Question: 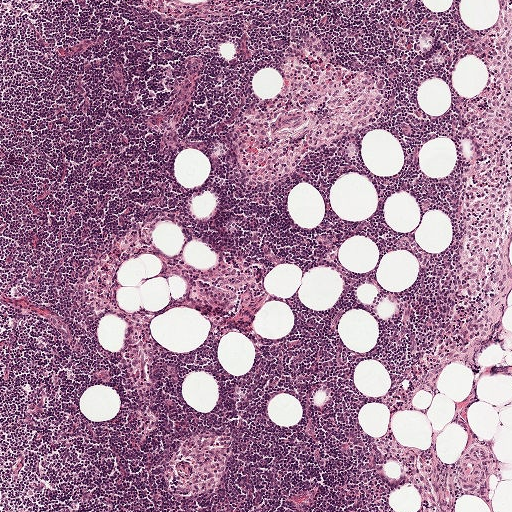
At roughly what magnification is this field shown?

Choices:
 (A) about 40×
 (B) about 2.5×
 (C) about 20×
 (D) about 10×
 (E) about 5×

Answer: (E) about 5×
A 1-mm field of an H&E-stained sentinel lymph node from a breast-cancer patient (whole-slide image), shown at about 5×.